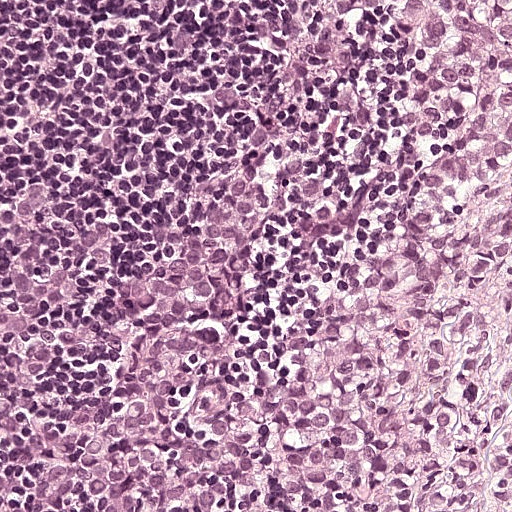
This is a crop of a whole-slide image: an H&E-stained breast-cancer sentinel lymph node section at roughly 20× magnification (the crop spans about 0.25 mm).
The outlined metastatic tumour's edge, as a closed clockwise path of 16 points: (388, 0), (511, 0), (511, 211), (487, 228), (482, 220), (464, 246), (402, 372), (370, 476), (373, 511), (0, 511), (0, 210), (12, 202), (58, 190), (182, 215), (252, 188), (320, 129).
About 65% of the image area is annotated as tumour.